A 0.93-mm field of an H&E-stained sentinel lymph node from a breast-cancer patient (whole-slide image), shown at about 5×.
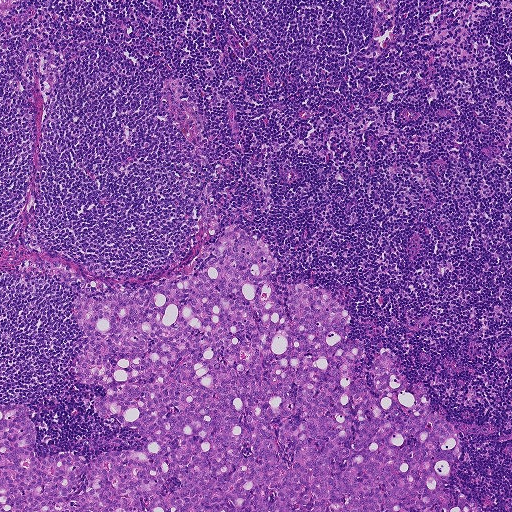
Metastatic tumour outline, simplified to 24 points and listed clockwise in crop pixels (x, y): (240, 226), (280, 263), (282, 299), (298, 282), (341, 300), (367, 354), (355, 380), (376, 397), (387, 348), (446, 418), (495, 426), (455, 432), (448, 493), (482, 507), (0, 511), (0, 405), (30, 408), (45, 456), (142, 450), (96, 416), (103, 387), (71, 375), (77, 295), (144, 287).
Tumour covers about 30% of the frame.